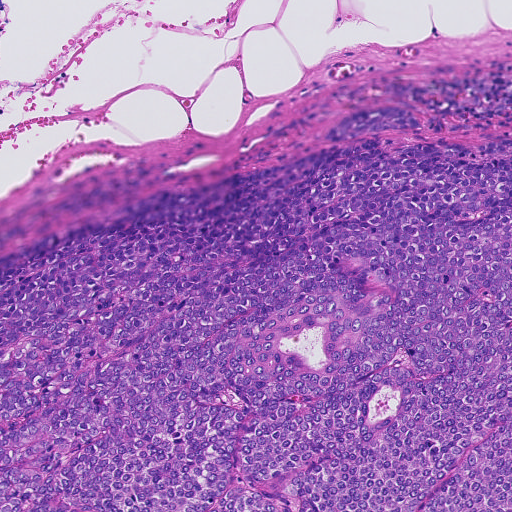
This is a crop of a whole-slide image: an H&E-stained breast-cancer sentinel lymph node section at roughly 10× magnification (the crop spans about 0.46 mm).
Tumour region outline (a closed clockwise path, crop pixels): (380, 106), (421, 119), (424, 130), (391, 132), (397, 141), (455, 141), (430, 129), (442, 116), (505, 131), (511, 511), (0, 511), (0, 268), (88, 229), (386, 138), (332, 141), (330, 130).
Tumour covers about 65% of the frame.